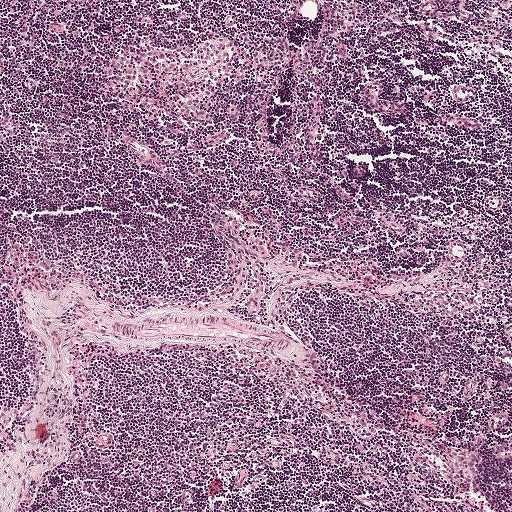
This is a crop of a whole-slide image: an H&E-stained breast-cancer sentinel lymph node section at roughly 5× magnification (the crop spans about 1 mm).